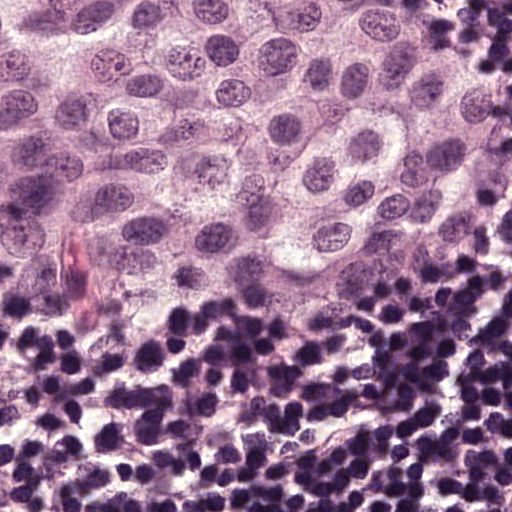
This is a crop of a whole-slide image: an H&E-stained breast-cancer sentinel lymph node section at roughly 40× magnification (the crop spans about 0.12 mm).
One metastatic tumour region; its boundary, reduced to 11 corners and listed clockwise: (0, 0), (462, 0), (481, 29), (496, 76), (496, 138), (469, 241), (438, 282), (406, 290), (119, 288), (38, 279), (3, 263).
The annotated tumour makes up about 55% of the crop.